Image:
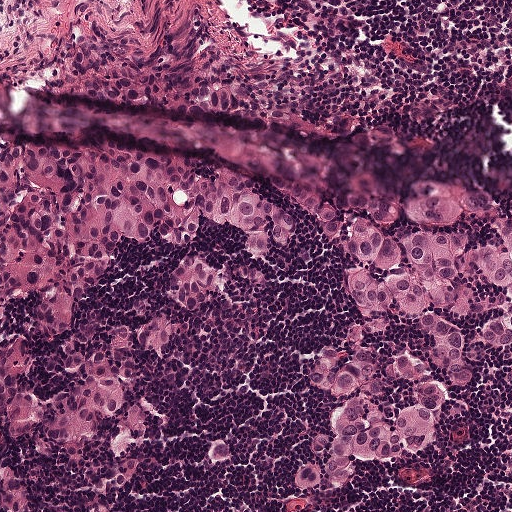
H&E-stained section of a sentinel lymph node (breast cancer), from a whole-slide image, viewed at about 10×: the field is about 0.5 mm across.
Question:
Which parts of this field are metastatic tumour? Answer with the outline of each region, in pixels.
Answer:
Boundaries of two metastatic tumour regions, simplified and listed clockwise, largest first: region 1: (0, 131), (322, 192), (418, 178), (511, 197), (511, 346), (477, 346), (431, 442), (352, 463), (331, 498), (286, 467), (322, 425), (306, 360), (351, 311), (292, 200), (266, 190), (294, 244), (185, 311), (158, 360), (130, 338), (172, 306), (167, 266), (229, 263), (234, 226), (117, 238), (52, 336), (14, 295), (22, 392), (60, 397), (61, 339), (122, 322), (143, 409), (106, 511), (86, 511), (101, 485), (23, 454), (31, 511), (0, 511); region 2: (110, 30), (170, 60), (226, 61), (268, 74), (290, 94), (299, 124), (291, 125), (257, 123), (150, 107), (117, 97), (95, 97), (78, 92), (53, 74), (88, 34).
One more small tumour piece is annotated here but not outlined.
The annotated tumour makes up about 45% of the crop.